H&E-stained section of a sentinel lymph node (breast cancer), from a whole-slide image, viewed at about 10×: the field is about 0.5 mm across.
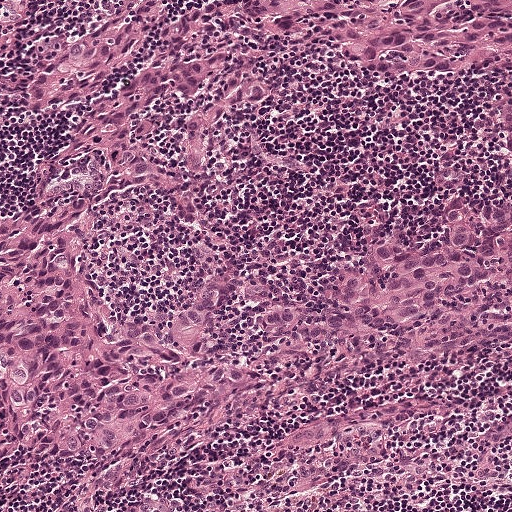
Metastatic tumour outline, simplified to 18 points and listed clockwise in crop pixels (x, y): (166, 0), (172, 11), (214, 0), (511, 0), (511, 281), (386, 324), (168, 432), (93, 458), (20, 460), (0, 482), (0, 208), (22, 203), (28, 168), (55, 138), (55, 123), (19, 104), (20, 91), (116, 1).
About 70% of the image area is annotated as tumour.